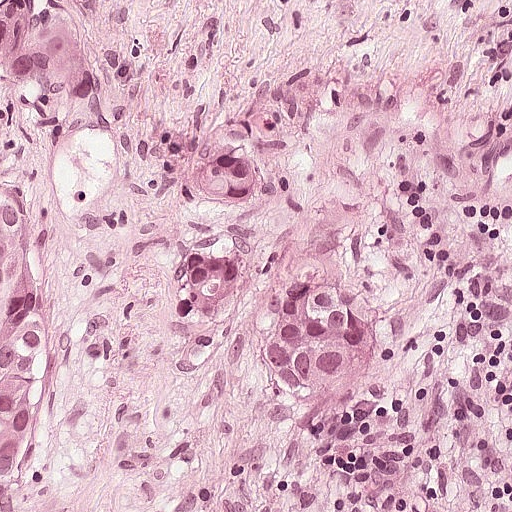
Lymph node section stained with H&E, from a whole-slide image of a breast-cancer sentinel node. Magnification about 20×, about 0.25 mm across the frame.
Outlines of four tumour regions, largest first (closed clockwise paths, crop pixels): region 1: (334, 254), (368, 277), (383, 316), (383, 343), (357, 391), (301, 388), (257, 349), (258, 326), (284, 270), (293, 262); region 2: (0, 172), (9, 172), (48, 258), (64, 310), (66, 338), (60, 363), (0, 473); region 3: (0, 0), (56, 0), (92, 21), (108, 44), (106, 98), (80, 108), (42, 101), (2, 68); region 4: (202, 115), (249, 121), (256, 128), (258, 138), (264, 140), (266, 162), (265, 192), (256, 197), (221, 196), (199, 190), (184, 180), (174, 158), (174, 142).
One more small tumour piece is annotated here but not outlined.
Tumour covers about 15% of the frame.